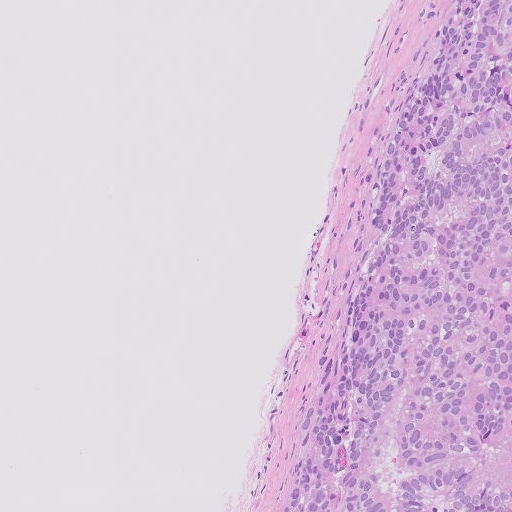
This is a crop of a whole-slide image: an H&E-stained breast-cancer sentinel lymph node section at roughly 10× magnification (the crop spans about 0.51 mm).
Tumour region outline (a closed clockwise path, crop pixels): (452, 0), (511, 0), (511, 511), (275, 511), (322, 385), (318, 345), (367, 256), (383, 141).
The annotated tumour makes up about 30% of the crop.